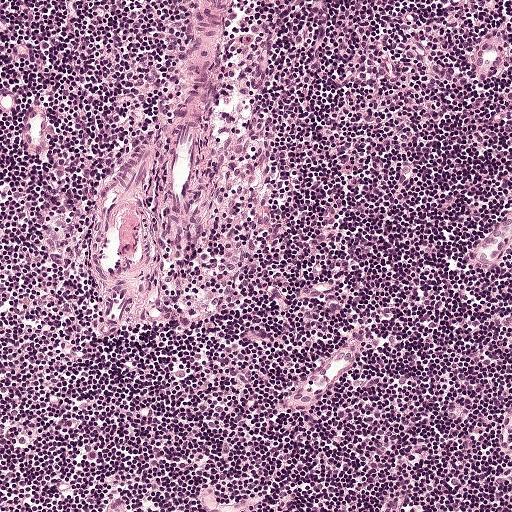
H&E-stained section of a sentinel lymph node (breast cancer), from a whole-slide image, viewed at about 10×: the field is about 0.5 mm across.
Question: Is any metastatic breast cancer visible in this crop?
Answer: No: no metastatic tumour is outlined anywhere in this field.